H&E-stained section of a sentinel lymph node (breast cancer), from a whole-slide image, viewed at about 10×: the field is about 0.46 mm across.
Image:
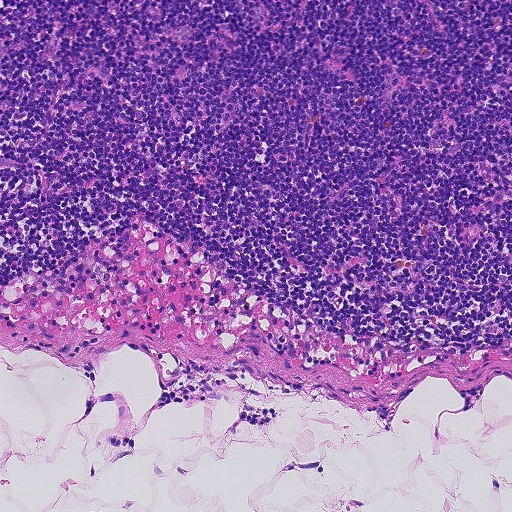
Question:
Does this lymph node field contain metastatic tumour?
Answer:
No: no metastatic tumour is outlined anywhere in this field.